A 0.5-mm field of an H&E-stained sentinel lymph node from a breast-cancer patient (whole-slide image), shown at about 10×.
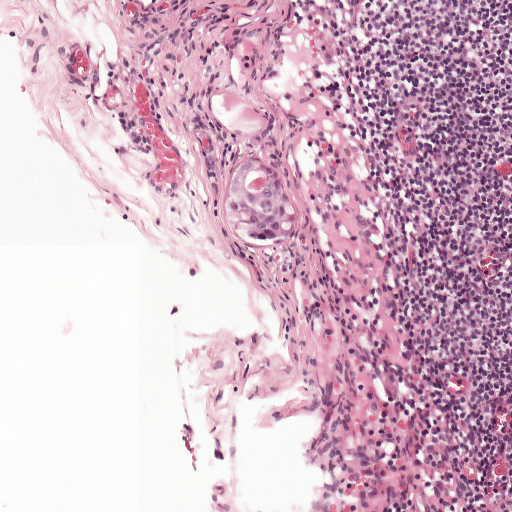
The outlined metastatic tumour's edge, as a closed clockwise path of 8 points: (249, 156), (261, 158), (295, 174), (305, 212), (285, 244), (247, 251), (220, 224), (224, 185).
Under 5% of this field is tumour.